Question: 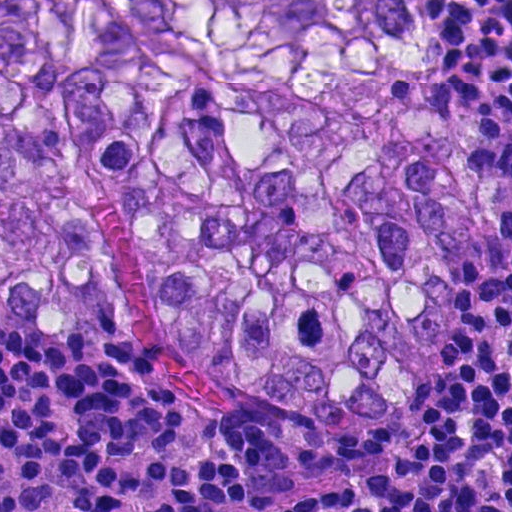
This is a crop of a whole-slide image: an H&E-stained breast-cancer sentinel lymph node section at roughly 40× magnification (the crop spans about 0.12 mm).
What fraction of the image area is metastatic tumour?

Choices:
 (A) about 10% to 20%
 (B) about 5% or less
 (C) about 50% or more
 (D) about 25% to 45%
 (E) none: no tumour is outlined

Answer: (C) about 50% or more
About 65% of the field is tumour.
Metastatic tumour outline, simplified to 14 points and listed clockwise in crop pixels (x, y): (16, 0), (424, 0), (463, 117), (477, 233), (445, 307), (449, 346), (405, 412), (369, 433), (317, 436), (179, 366), (147, 322), (71, 345), (0, 308), (0, 12).